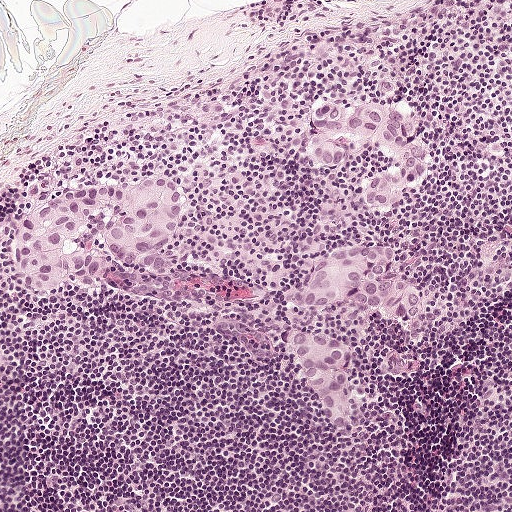
This is a crop of a whole-slide image: an H&E-stained breast-cancer sentinel lymph node section at roughly 10× magnification (the crop spans about 0.5 mm).
Outlines of four tumour regions, largest first (closed clockwise paths, crop pixels): region 1: (157, 172), (180, 186), (184, 206), (172, 240), (158, 251), (150, 251), (136, 265), (104, 273), (95, 291), (41, 291), (17, 280), (14, 234), (27, 212), (82, 175), (106, 181); region 2: (316, 96), (386, 102), (408, 112), (430, 152), (426, 180), (378, 210), (368, 207), (359, 198), (360, 194), (370, 178), (389, 164), (387, 152), (362, 142), (334, 172), (316, 169), (306, 161), (301, 148), (301, 139), (306, 132), (306, 114); region 3: (374, 244), (393, 246), (394, 276), (413, 283), (421, 295), (417, 316), (405, 323), (394, 323), (382, 314), (349, 302), (330, 311), (308, 308), (305, 305), (304, 290), (310, 273), (341, 250); region 4: (280, 328), (334, 338), (349, 348), (348, 387), (349, 415), (344, 429), (339, 429), (329, 424), (314, 398), (310, 384), (298, 368), (292, 350), (275, 338).
The annotated tumour makes up about 15% of the crop.